Image:
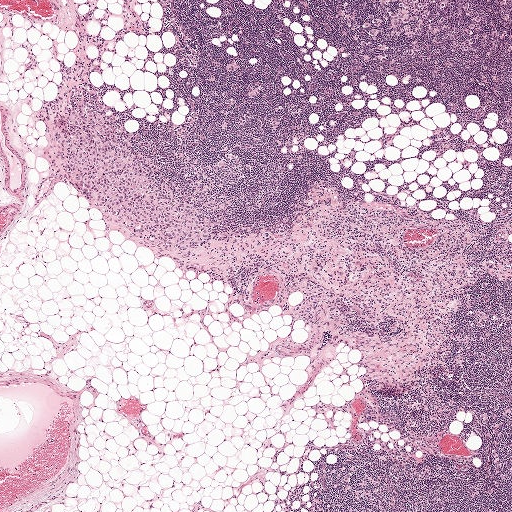
Lymph node section stained with H&E, from a whole-slide image of a breast-cancer sentinel node. Magnification about 2.5×, about 2.0 mm across the frame.
Question:
Outline the metastatic carcinoma in this image, as closed paths of (x, y) pixel coordinates.
Answer:
Boundaries of five metastatic tumour regions, simplified and listed clockwise, largest first: region 1: (83, 84), (98, 87), (122, 130), (162, 166), (175, 190), (208, 198), (214, 234), (208, 242), (178, 247), (122, 232), (55, 169), (47, 143), (64, 96); region 2: (342, 0), (509, 0), (511, 60), (491, 46), (465, 56), (421, 55), (400, 49), (383, 61), (366, 60), (360, 53), (358, 34), (340, 14); region 3: (310, 479), (315, 480), (318, 487), (321, 500), (321, 511), (259, 511), (276, 507), (272, 500), (277, 495), (282, 496), (287, 494), (292, 483); region 4: (318, 285), (331, 292), (344, 310), (344, 317), (341, 320), (302, 320), (296, 317), (291, 306), (299, 302), (304, 294), (311, 287); region 5: (277, 228), (281, 228), (282, 228), (283, 228), (283, 232), (280, 234), (272, 235), (268, 239), (266, 239), (263, 239), (260, 238), (261, 234), (263, 232), (267, 231), (270, 232), (273, 231).
About 10% of this field is tumour.